Image:
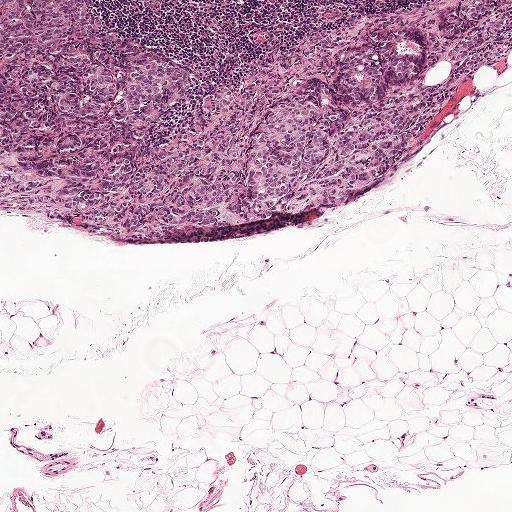
H&E-stained section of a sentinel lymph node (breast cancer), from a whole-slide image, viewed at about 5×: the field is about 1 mm across.
Question:
Describe where the metastatic carcinoma lies in this crop.
Answer:
The outlined metastatic tumour's edge, as a closed clockwise path of 23 points: (0, 0), (91, 0), (87, 21), (198, 74), (153, 150), (213, 92), (311, 38), (349, 41), (382, 18), (428, 50), (459, 0), (500, 0), (505, 14), (472, 66), (448, 54), (423, 75), (456, 82), (442, 109), (333, 202), (129, 234), (53, 201), (63, 178), (6, 151).
The annotated tumour makes up about 25% of the crop.